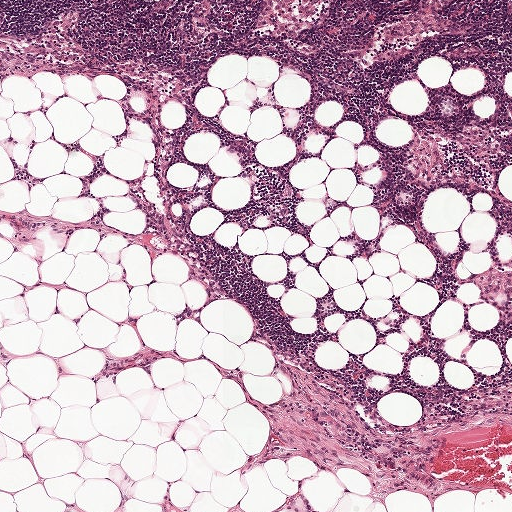
A 1-mm field of an H&E-stained sentinel lymph node from a breast-cancer patient (whole-slide image), shown at about 5×.